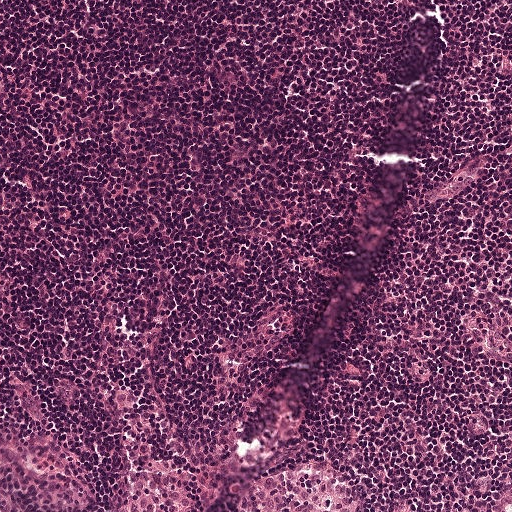
H&E-stained section of a sentinel lymph node (breast cancer), from a whole-slide image, viewed at about 10×: the field is about 0.5 mm across.
Question: Is any metastatic breast cancer visible in this crop?
Answer: No. No metastatic tumour is outlined in this field.